Image:
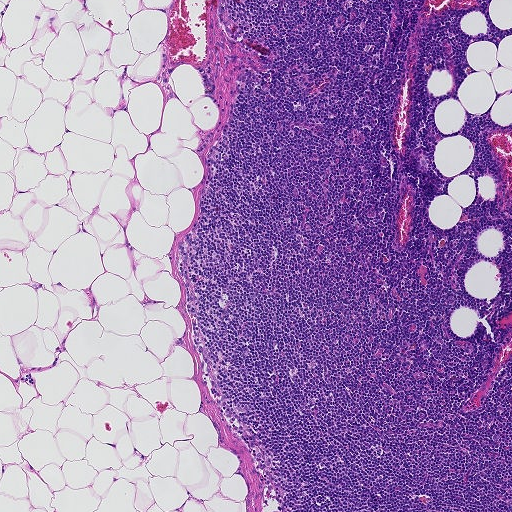
A 0.93-mm field of an H&E-stained sentinel lymph node from a breast-cancer patient (whole-slide image), shown at about 5×.
Question:
Is there metastatic carcinoma in this field?
Answer:
No: no metastatic tumour is outlined anywhere in this field.

Image:
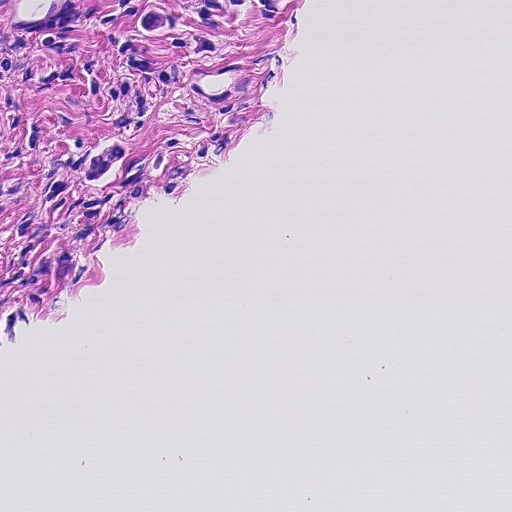
A 0.23-mm field of an H&E-stained sentinel lymph node from a breast-cancer patient (whole-slide image), shown at about 20×.
Question:
Is there metastatic carcinoma in this field?
Answer:
Yes.
Tumour region outline (a closed clockwise path, crop pixels): (0, 0), (300, 0), (268, 125), (176, 203), (146, 203), (132, 250), (100, 248), (82, 298), (54, 318), (20, 319), (0, 347).
About 25% of this field is tumour.

Image:
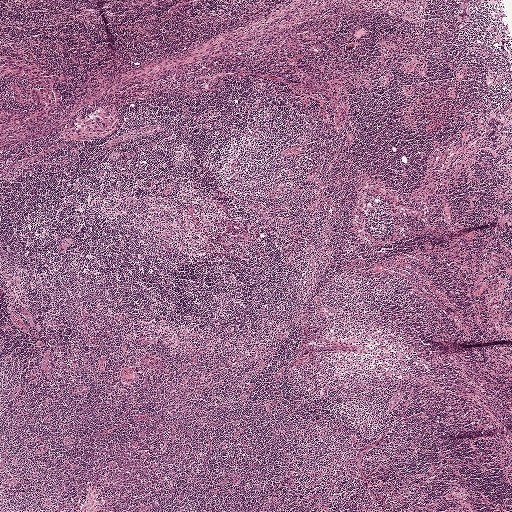
This is a crop of a whole-slide image: an H&E-stained breast-cancer sentinel lymph node section at roughly 2.5× magnification (the crop spans about 2.0 mm).
Question:
Is there metastatic carcinoma in this field?
Answer:
Yes.
Two metastatic tumour regions, each outlined as a closed clockwise path in crop pixels (x, y), largest first: region 1: (0, 53), (27, 60), (48, 70), (65, 74), (65, 80), (57, 80), (60, 103), (56, 110), (1, 133); region 2: (105, 104), (112, 104), (118, 127), (106, 137), (99, 139), (65, 140), (57, 138), (56, 132), (58, 127), (75, 116), (94, 112), (95, 108).
Under 5% of this field is tumour.

Image:
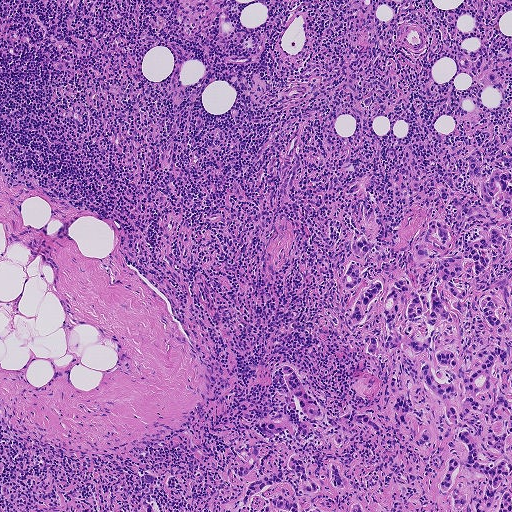
Lymph node section stained with H&E, from a whole-slide image of a breast-cancer sentinel node. Magnification about 5×, about 0.93 mm across the frame.
Question:
Is there metastatic carcinoma in this field?
Answer:
Yes.
Outlines of three tumour regions, largest first (closed clockwise paths, crop pixels): region 1: (481, 148), (488, 170), (511, 170), (511, 511), (441, 511), (431, 487), (442, 452), (419, 457), (406, 426), (412, 411), (422, 416), (423, 384), (399, 349), (364, 354), (366, 327), (350, 327), (348, 318), (363, 285), (348, 293), (338, 281), (356, 256), (351, 250), (363, 232), (366, 198), (374, 237), (404, 270), (415, 236), (435, 219), (450, 223), (460, 242), (479, 228), (438, 200), (434, 192), (446, 174), (454, 173), (458, 190), (483, 204), (467, 154); region 2: (291, 361), (325, 411), (368, 412), (383, 434), (376, 438), (350, 432), (336, 453), (311, 448), (316, 471), (339, 461), (356, 491), (391, 511), (249, 511), (240, 499), (244, 479), (224, 470), (249, 461), (229, 447), (270, 440), (250, 424), (275, 416), (308, 422), (286, 383), (283, 366); region 3: (152, 474), (155, 476), (152, 483), (150, 490), (145, 495), (142, 489), (146, 484), (142, 476), (145, 475).
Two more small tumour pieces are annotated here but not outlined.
About 20% of the image area is annotated as tumour.